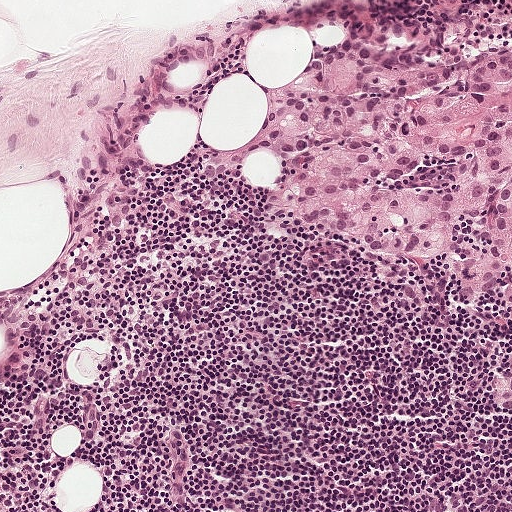
A 0.5-mm field of an H&E-stained sentinel lymph node from a breast-cancer patient (whole-slide image), shown at about 10×.
Question: Does this lymph node field contain metastatic tumour?
Answer: Yes.
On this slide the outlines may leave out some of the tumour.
Boundaries of two metastatic tumour regions, simplified and listed clockwise, largest first: region 1: (345, 38), (434, 63), (511, 44), (511, 314), (496, 295), (472, 305), (451, 300), (447, 273), (430, 256), (374, 260), (259, 204), (284, 178), (275, 150), (249, 152), (216, 180), (200, 175), (211, 156), (236, 150), (267, 116), (260, 85), (291, 83); region 2: (511, 354), (511, 416), (496, 406), (490, 384), (500, 365).
About 20% of the image area is annotated as tumour.